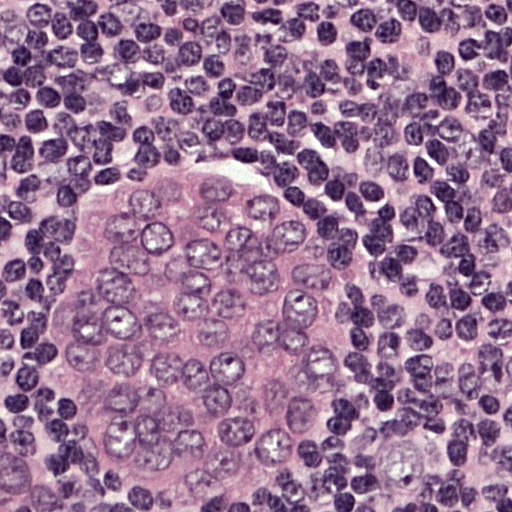
H&E-stained section of a sentinel lymph node (breast cancer), from a whole-slide image, viewed at about 40×: the field is about 0.12 mm across.
The outlined metastatic tumour's edge, as a closed clockwise path of 12 points: (98, 164), (225, 168), (299, 200), (335, 274), (348, 354), (319, 431), (269, 495), (187, 511), (112, 495), (42, 449), (12, 372), (58, 216).
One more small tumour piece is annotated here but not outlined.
The annotated tumour makes up about 35% of the crop.